Question: 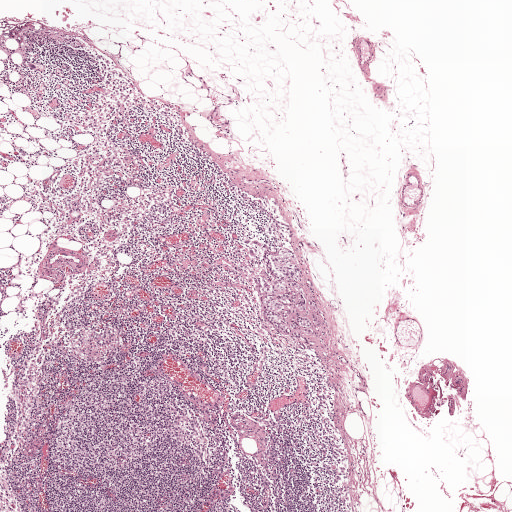
Lymph node section stained with H&E, from a whole-slide image of a breast-cancer sentinel node. Magnification about 2.5×, about 2.0 mm across the frame.
Roughly what share of this field is metastatic tumour?

Choices:
 (A) about 50% or more
 (B) about 5% or less
 (C) about 10% to 20%
 (D) none: no tumour is outlined
 (E) about 25% to 45%

Answer: (B) about 5% or less
Outlines of two tumour regions, largest first (closed clockwise paths, crop pixels): region 1: (282, 247), (292, 250), (302, 269), (304, 298), (312, 298), (316, 304), (314, 311), (298, 310), (300, 316), (310, 318), (315, 332), (300, 336), (296, 339), (292, 336), (293, 331), (286, 334), (265, 330), (261, 324), (262, 309), (263, 288), (269, 274), (265, 260); region 2: (256, 240), (268, 248), (265, 249), (257, 245), (254, 248), (254, 257), (249, 252), (251, 241).
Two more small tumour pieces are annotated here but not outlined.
Under 5% of the field is tumour.